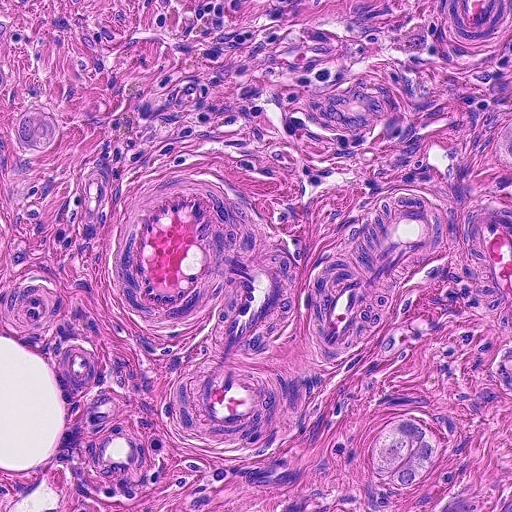
H&E-stained section of a sentinel lymph node (breast cancer), from a whole-slide image, viewed at about 20×: the field is about 0.23 mm across.
This field holds annotated metastatic tumour.
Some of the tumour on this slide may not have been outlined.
Tumour region outline (a closed clockwise path, crop pixels): (0, 0), (511, 0), (511, 511), (417, 511), (434, 482), (395, 494), (358, 476), (342, 410), (276, 456), (183, 458), (158, 492), (121, 505), (31, 480), (0, 511), (0, 223), (11, 220), (17, 181).
The annotated tumour makes up about 95% of the crop.